Question: 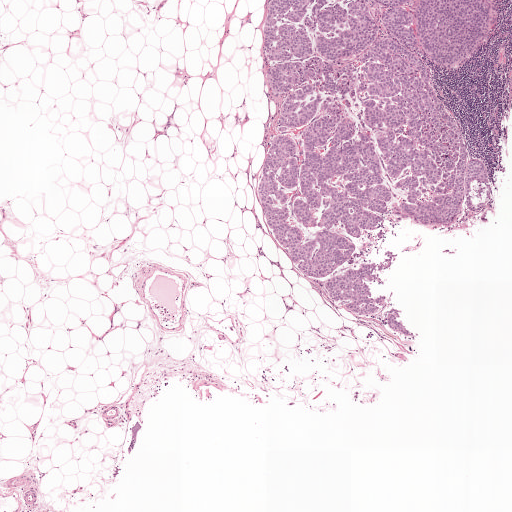
A 2.0-mm field of an H&E-stained sentinel lymph node from a breast-cancer patient (whole-slide image), shown at about 2.5×.
About how much of this crop is taken up by metastatic carcinoma?

Choices:
 (A) none: no tumour is outlined
 (B) about 10% to 20%
 (C) about 25% to 45%
 (D) about 5% or less
 (E) about 50% or more

Answer: (B) about 10% to 20%
Outlines of two tumour regions, largest first (closed clockwise paths, crop pixels): region 1: (497, 0), (493, 36), (481, 50), (454, 72), (429, 61), (495, 186), (497, 223), (448, 232), (401, 221), (397, 237), (390, 233), (367, 259), (399, 255), (386, 286), (372, 287), (393, 289), (413, 338), (336, 304), (292, 263), (266, 222), (258, 181), (277, 103), (265, 74), (268, 4); region 2: (445, 247), (457, 249), (455, 254), (449, 255), (440, 252).
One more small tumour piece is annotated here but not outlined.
About 20% of the field is tumour.